Image:
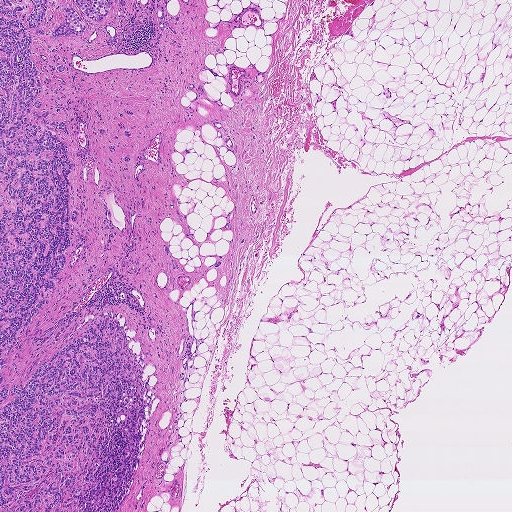
This is a crop of a whole-slide image: an H&E-stained breast-cancer sentinel lymph node section at roughly 2.5× magnification (the crop spans about 1.9 mm).
Question:
Which parts of this field are metastatic tumour?
Answer:
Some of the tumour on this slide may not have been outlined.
Boundaries of five metastatic tumour regions, simplified and listed clockwise, largest first: region 1: (113, 309), (126, 335), (139, 391), (147, 390), (148, 421), (137, 470), (112, 505), (0, 511), (0, 371), (3, 383), (11, 387), (21, 376), (23, 385), (38, 365); region 2: (0, 0), (112, 0), (104, 21), (87, 18), (90, 28), (83, 35), (33, 34), (31, 57), (43, 87), (36, 99), (42, 104), (32, 109), (29, 122), (60, 120), (67, 126), (70, 136), (55, 129), (69, 147), (73, 164), (69, 215), (79, 211), (56, 288), (1, 367); region 3: (158, 0), (160, 1), (163, 6), (164, 14), (166, 13), (168, 20), (174, 30), (175, 32), (175, 34), (174, 34), (172, 33), (167, 26), (165, 21), (164, 29), (163, 31), (159, 38), (151, 46), (148, 46), (148, 44), (150, 39), (152, 37), (155, 37), (156, 33), (158, 28), (158, 19), (156, 11), (156, 3); region 4: (134, 22), (137, 22), (139, 23), (139, 26), (131, 36), (130, 39), (128, 40), (125, 39), (125, 36), (126, 29), (125, 26), (127, 24), (129, 26), (128, 28), (131, 27); region 5: (108, 24), (111, 24), (113, 26), (115, 31), (115, 34), (115, 37), (114, 40), (110, 43), (107, 43), (105, 42), (108, 38), (109, 36), (105, 28), (105, 25).
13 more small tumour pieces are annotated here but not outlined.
About 15% of the image area is annotated as tumour.